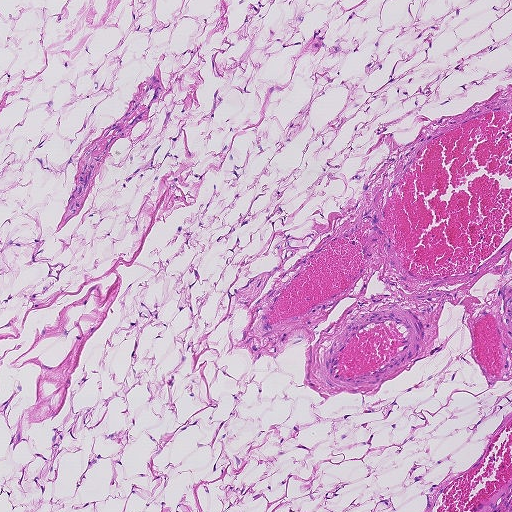
Lymph node section stained with H&E, from a whole-slide image of a breast-cancer sentinel node. Magnification about 5×, about 0.93 mm across the frame.
Question: Is there metastatic carcinoma in this field?
Answer: No. No metastatic tumour is outlined in this field.